Question: 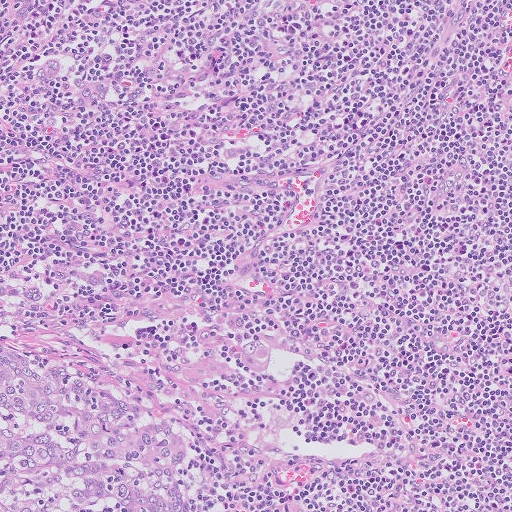
H&E-stained section of a sentinel lymph node (breast cancer), from a whole-slide image, viewed at about 10×: the field is about 0.51 mm across.
Estimate the proportion of this field that is metastatic tumour.

Choices:
 (A) about 10% to 20%
 (B) about 50% or more
 (C) none: no tumour is outlined
 (D) about 25% to 45%
 (E) about 5% or less

Answer: (D) about 25% to 45%
About 25% of the field is tumour.
Boundaries of two metastatic tumour regions, simplified and listed clockwise, largest first: region 1: (0, 261), (196, 313), (260, 357), (296, 511), (0, 511); region 2: (0, 0), (80, 0), (69, 79), (0, 114).
Question: 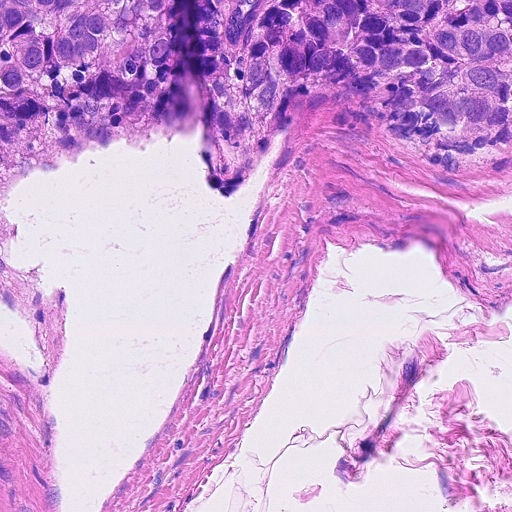
Lymph node section stained with H&E, from a whole-slide image of a breast-cancer sentinel node. Magnification about 20×, about 0.23 mm across the frame.
Estimate the proportion of this field that is metastatic tumour.

Choices:
 (A) about 10% to 20%
 (B) about 25% to 45%
 (C) about 5% or less
 (D) none: no tumour is outlined
 (E) about 50% or more

Answer: (B) about 25% to 45%
About 30% of the field is tumour.
The outlined metastatic tumour's edge, as a closed clockwise path of 11 points: (0, 0), (511, 0), (511, 154), (406, 156), (352, 126), (314, 120), (216, 196), (194, 160), (199, 122), (50, 165), (0, 154).
Question: 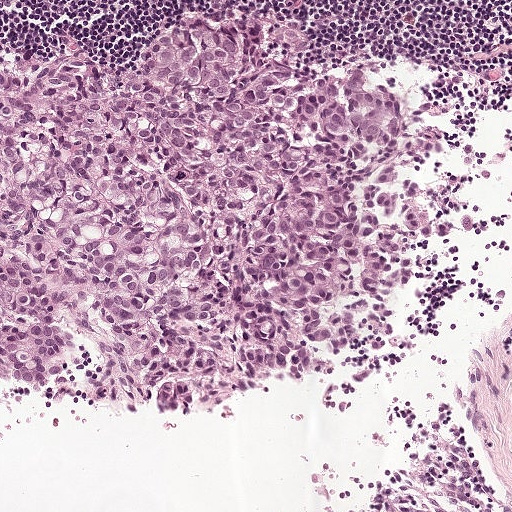
A 0.5-mm field of an H&E-stained sentinel lymph node from a breast-cancer patient (whole-slide image), shown at about 10×.
Estimate the proportion of this field that is metastatic tumour.

Choices:
 (A) none: no tumour is outlined
 (B) about 25% to 45%
 (C) about 50% or more
 (D) about 5% or less
 (E) about 10% to 20%

Answer: (C) about 50% or more
About 60% of the field is tumour.
Two metastatic tumour regions, each outlined as a closed clockwise path in crop pixels (x, y), largest first: region 1: (265, 18), (349, 50), (408, 107), (476, 142), (478, 236), (431, 249), (397, 336), (348, 390), (314, 390), (290, 373), (266, 403), (224, 411), (84, 405), (57, 390), (6, 395), (0, 68), (72, 61), (123, 72), (170, 24); region 2: (466, 462), (480, 469), (488, 476), (492, 492), (492, 511), (384, 511), (388, 502), (396, 495), (414, 488), (422, 490), (440, 500), (454, 498), (458, 494), (464, 479).
Question: 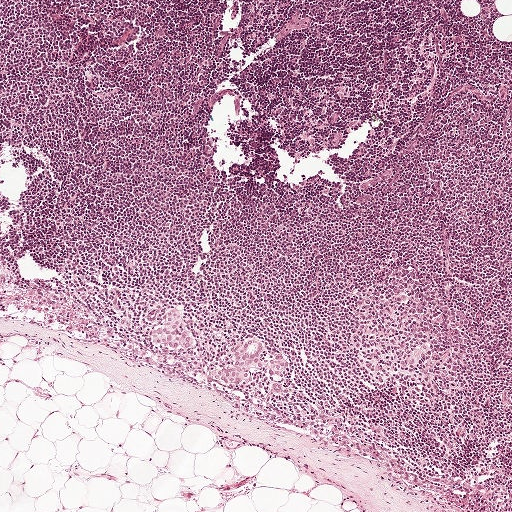
H&E-stained section of a sentinel lymph node (breast cancer), from a whole-slide image, viewed at about 5×: the field is about 1 mm across.
Estimate the proportion of this field that is metastatic tumour.

Choices:
 (A) about 5% or less
 (B) about 50% or more
 (C) about 25% to 45%
 (D) about 10% to 20%
 (E) none: no tumour is outlined

Answer: (A) about 5% or less
Under 5% of the field is tumour.
Outlines of two tumour regions, largest first (closed clockwise paths, crop pixels): region 1: (244, 340), (260, 340), (264, 347), (262, 358), (266, 360), (270, 359), (277, 353), (282, 353), (286, 360), (285, 372), (277, 376), (260, 369), (252, 369), (249, 371), (250, 379), (241, 380), (230, 386), (206, 378), (207, 367), (230, 360), (232, 344); region 2: (176, 308), (177, 312), (182, 316), (190, 338), (190, 344), (186, 349), (175, 346), (159, 347), (156, 343), (148, 339), (150, 327), (160, 322), (160, 311).